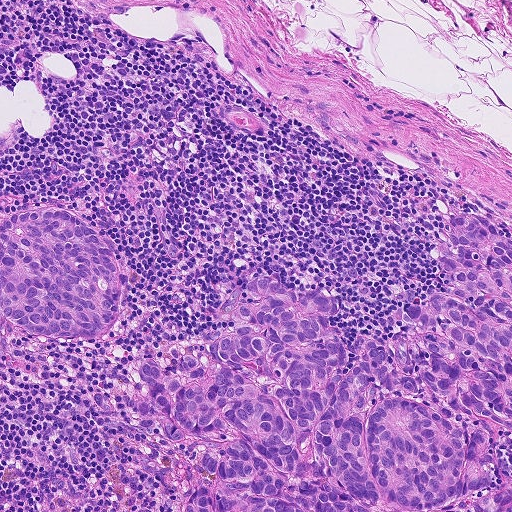
A 0.46-mm field of an H&E-stained sentinel lymph node from a breast-cancer patient (whole-slide image), shown at about 10×.
Question: Where is the metastatic tumour in this field?
Answer: Three metastatic tumour regions, each outlined as a closed clockwise path in crop pixels (x, y), largest first: region 1: (460, 208), (511, 228), (511, 511), (178, 511), (190, 486), (177, 448), (111, 414), (110, 376), (235, 326), (222, 292), (258, 276), (334, 291), (342, 371), (357, 358), (351, 340), (384, 348), (408, 319), (392, 297), (438, 288), (444, 219); region 2: (40, 204), (60, 206), (96, 222), (110, 234), (130, 271), (130, 290), (118, 327), (106, 341), (88, 349), (29, 338), (3, 324), (0, 329), (0, 216); region 3: (139, 502), (157, 510), (157, 511), (130, 511).
The annotated tumour makes up about 35% of the crop.